Question: 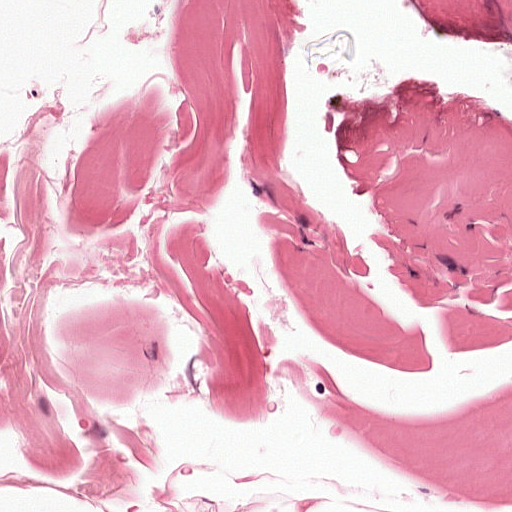
About what magnification does this crop show?

Choices:
 (A) about 2.5×
 (B) about 5×
 (C) about 10×
 (D) about 40×
 (E) about 20×

Answer: (E) about 20×
This is a crop of a whole-slide image: an H&E-stained breast-cancer sentinel lymph node section at roughly 20× magnification (the crop spans about 0.25 mm).